This is a crop of a whole-slide image: an H&E-stained breast-cancer sentinel lymph node section at roughly 5× magnification (the crop spans about 0.93 mm).
Image:
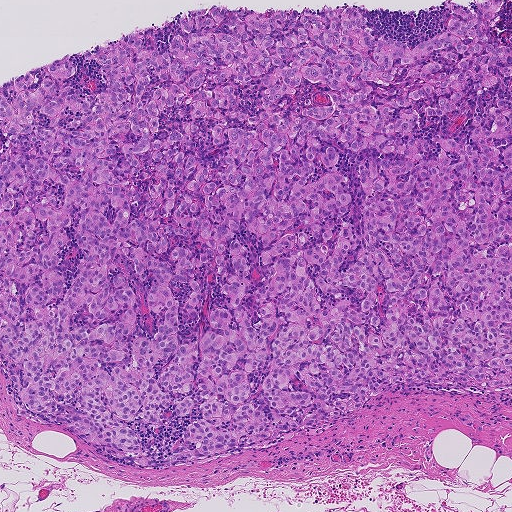
Question:
Which parts of this field are metastatic tumour? Answer with the outline of each region, in pixels.
Answer:
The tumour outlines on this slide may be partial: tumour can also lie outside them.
The outlined metastatic tumour's edge, as a closed clockwise path of 21 points: (502, 0), (511, 386), (379, 388), (214, 458), (182, 436), (200, 404), (122, 422), (144, 466), (12, 383), (13, 76), (37, 89), (70, 59), (58, 86), (92, 104), (104, 75), (82, 50), (144, 28), (162, 52), (216, 4), (349, 6), (412, 48).
The annotated tumour makes up about 75% of the crop.